Image:
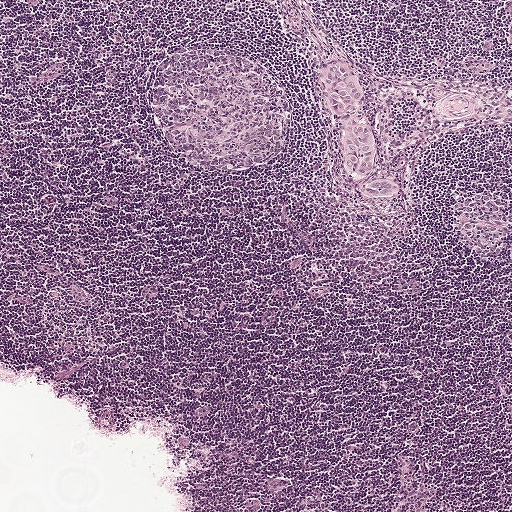
A 1-mm field of an H&E-stained sentinel lymph node from a breast-cancer patient (whole-slide image), shown at about 5×.
Question:
Where is the metastatic tumour in this field?
Answer:
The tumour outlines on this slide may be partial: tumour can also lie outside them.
The outlined metastatic tumour's edge, as a closed clockwise path of 21 points: (334, 60), (340, 61), (359, 78), (364, 97), (358, 108), (359, 119), (368, 123), (378, 146), (374, 172), (367, 178), (382, 177), (399, 184), (398, 190), (390, 194), (373, 196), (363, 193), (345, 171), (341, 141), (329, 99), (322, 86), (323, 71).
The annotated tumour makes up under 5% of the crop.